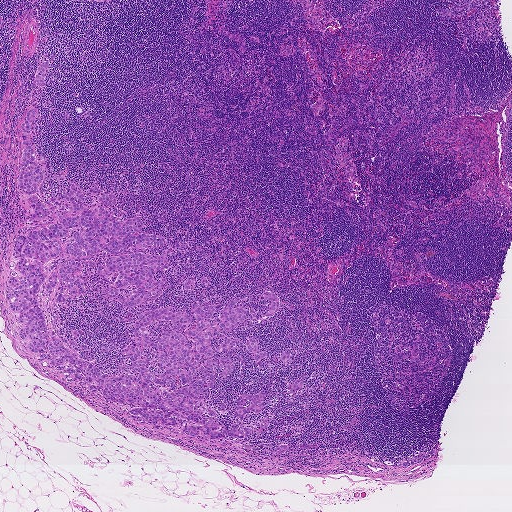
This is a crop of a whole-slide image: an H&E-stained breast-cancer sentinel lymph node section at roughly 2.5× magnification (the crop spans about 1.9 mm).
Four metastatic tumour regions, each outlined as a closed clockwise path in crop pixels (x, y), largest first: region 1: (43, 60), (48, 62), (48, 69), (45, 74), (45, 87), (38, 87), (34, 76), (38, 64); region 2: (270, 292), (275, 293), (278, 298), (278, 304), (277, 310), (274, 314), (268, 316), (263, 316), (268, 310), (269, 305), (272, 304), (271, 301), (268, 300), (263, 297), (263, 293); region 3: (302, 442), (314, 444), (319, 446), (315, 450), (303, 450), (298, 448), (297, 446), (295, 446), (298, 445); region 4: (296, 380), (298, 382), (302, 380), (303, 380), (303, 386), (299, 389), (293, 392), (287, 392), (293, 382).
One more annotated tumour region covers about 10% of the frame and lies mostly in its left half.
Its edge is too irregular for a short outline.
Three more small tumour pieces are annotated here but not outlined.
Tumour covers about 10% of the frame.